Question: 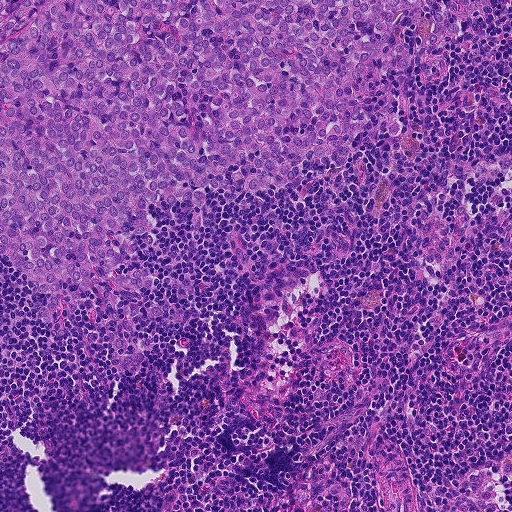
Lymph node section stained with H&E, from a whole-slide image of a breast-cancer sentinel node. Magnification about 10×, about 0.46 mm across the frame.
What fraction of the image area is metastatic tumour?

Choices:
 (A) about 5% or less
 (B) about 25% to 45%
 (C) about 10% to 20%
 (D) about 50% or more
 (E) none: no tumour is outlined

Answer: (B) about 25% to 45%
About 35% of the field is tumour.
The outlined metastatic tumour's edge, as a closed clockwise path of 23 points: (0, 0), (491, 0), (455, 20), (450, 44), (403, 32), (415, 62), (369, 92), (348, 161), (304, 168), (282, 189), (146, 212), (152, 226), (131, 238), (138, 251), (115, 272), (146, 268), (163, 318), (104, 284), (68, 294), (55, 338), (38, 308), (52, 298), (5, 257).